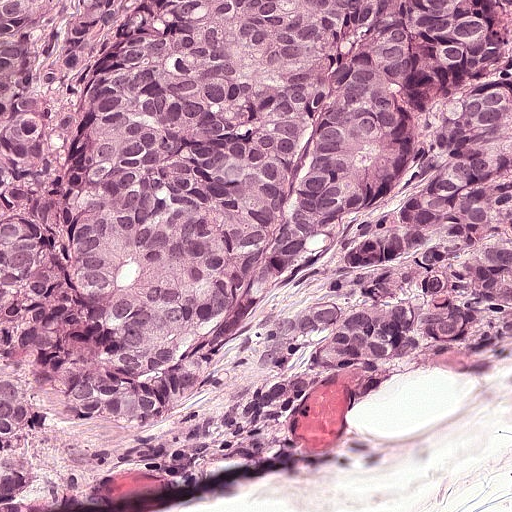
H&E-stained section of a sentinel lymph node (breast cancer), from a whole-slide image, viewed at about 20×: the field is about 0.25 mm across.
Question: Which parts of this field are metastatic tumour?
Answer: One metastatic tumour region; its boundary, reduced to 11 corners and listed clockwise: (0, 0), (511, 0), (511, 314), (466, 336), (427, 381), (327, 392), (241, 456), (172, 460), (100, 431), (64, 431), (4, 460).
About 80% of the image area is annotated as tumour.